Question: 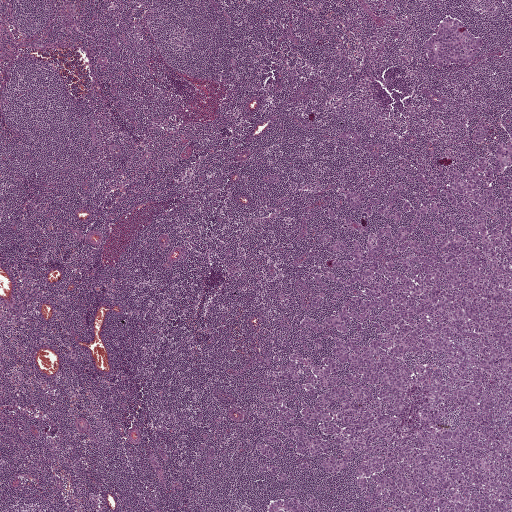
Which magnification is this H&E lymph node field most likely shown at?

Choices:
 (A) about 10×
 (B) about 5×
 (C) about 20×
 (D) about 2.5×
 (E) about 40×

Answer: (D) about 2.5×
H&E-stained section of a sentinel lymph node (breast cancer), from a whole-slide image, viewed at about 2.5×: the field is about 2.0 mm across.
Outlines of two tumour regions, largest first (closed clockwise paths, crop pixels): region 1: (484, 118), (511, 144), (511, 511), (264, 511), (359, 496), (314, 493), (297, 451), (289, 483), (257, 471), (261, 382), (293, 389), (271, 358), (293, 353), (322, 358), (296, 350), (342, 304), (308, 305), (348, 256), (317, 236), (356, 236), (324, 210), (381, 227), (338, 190), (446, 180); region 2: (452, 15), (463, 21), (470, 32), (482, 37), (484, 43), (483, 49), (475, 60), (464, 66), (446, 69), (434, 67), (430, 62), (424, 49), (424, 42), (442, 19).
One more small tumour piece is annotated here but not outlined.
About 30% of the image area is annotated as tumour.